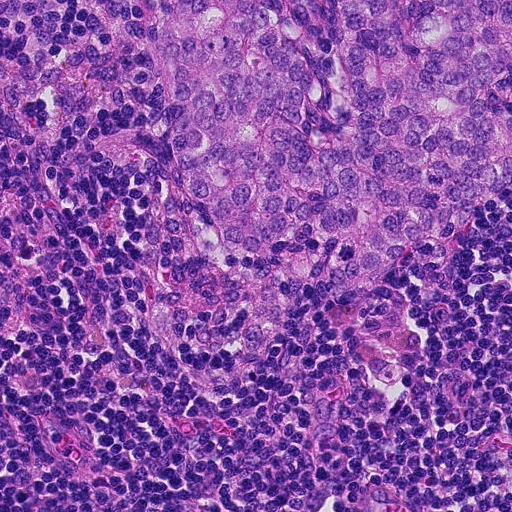
Lymph node section stained with H&E, from a whole-slide image of a breast-cancer sentinel node. Magnification about 20×, about 0.23 mm across the frame.
Metastatic tumour outline, simplified to 15 points and listed clockwise in crop pixels (x, y): (0, 0), (511, 0), (511, 187), (480, 201), (451, 266), (420, 267), (377, 303), (322, 316), (314, 282), (292, 310), (207, 222), (150, 196), (132, 166), (28, 148), (0, 82).
About 45% of this field is tumour.